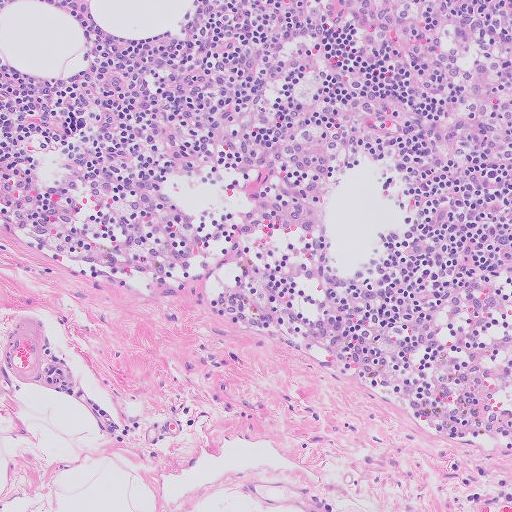
A 0.51-mm field of an H&E-stained sentinel lymph node from a breast-cancer patient (whole-slide image), shown at about 10×.